H&E-stained section of a sentinel lymph node (breast cancer), from a whole-slide image, viewed at about 10×: the field is about 0.5 mm across.
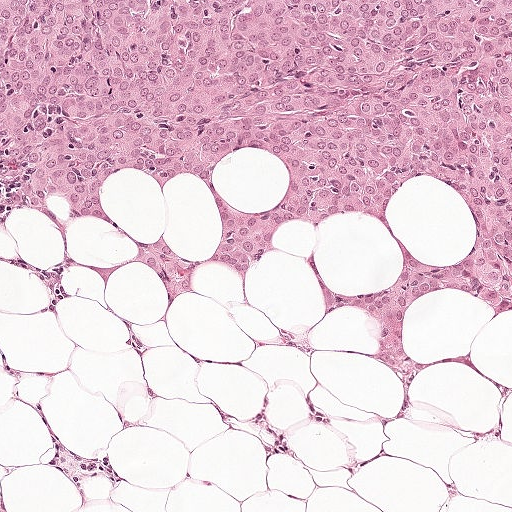
Question: Outline the metastatic carcinoma in this image, as closed paths of (x, y) pixel coordinates.
Answer: One metastatic tumour region; its boundary, reduced to 37 corners and listed clockwise: (0, 0), (511, 0), (511, 310), (452, 285), (400, 310), (406, 350), (473, 354), (506, 392), (429, 362), (404, 406), (366, 306), (324, 314), (306, 269), (312, 245), (327, 281), (376, 291), (398, 239), (464, 266), (446, 176), (400, 184), (388, 217), (286, 220), (238, 270), (207, 260), (217, 193), (264, 212), (279, 154), (212, 180), (122, 167), (107, 216), (193, 266), (172, 303), (140, 264), (77, 262), (136, 244), (114, 224), (0, 191).
Tumour covers about 45% of the frame.